Question: 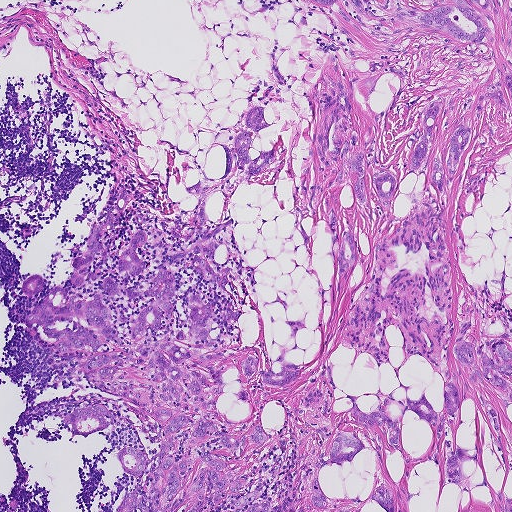
H&E-stained section of a sentinel lymph node (breast cancer), from a whole-slide image, viewed at about 5×: the field is about 0.93 mm across.
What fraction of the image area is metastatic tumour?

Choices:
 (A) about 10% to 20%
 (B) none: no tumour is outlined
 (C) about 5% or less
 (D) about 50% or more
 (E) about 25% to 45%

Answer: (A) about 10% to 20%
Boundaries of eight metastatic tumour regions, simplified and listed clockwise, largest first: region 1: (310, 0), (339, 0), (350, 16), (366, 21), (387, 14), (393, 0), (427, 12), (434, 9), (428, 0), (490, 0), (489, 9), (478, 11), (490, 31), (483, 42), (455, 39), (447, 33), (388, 17), (368, 22), (359, 32), (338, 13); region 2: (257, 106), (262, 106), (267, 123), (272, 125), (259, 130), (252, 141), (249, 152), (252, 160), (267, 150), (274, 149), (274, 155), (264, 170), (248, 178), (236, 166), (237, 154), (233, 142), (235, 137), (240, 132), (251, 131), (244, 123), (244, 117), (247, 111); region 3: (461, 126), (467, 126), (471, 130), (470, 141), (458, 162), (448, 192), (444, 182), (441, 195), (434, 186), (429, 176), (438, 146), (445, 167), (451, 133); region 4: (355, 133), (364, 156), (364, 187), (366, 199), (363, 203), (358, 200), (353, 190), (355, 173), (350, 171), (340, 182), (329, 186), (336, 175), (342, 151), (350, 142), (350, 136); region 5: (435, 100), (440, 103), (440, 109), (432, 131), (431, 149), (426, 160), (419, 169), (413, 169), (409, 166), (414, 143), (422, 134), (424, 114), (430, 103); region 6: (94, 404), (103, 406), (111, 411), (113, 416), (112, 420), (104, 427), (100, 426), (94, 418), (90, 418), (81, 422), (81, 427), (78, 429), (65, 425), (62, 421), (64, 416), (76, 410); region 7: (510, 72), (511, 74), (511, 101), (510, 94), (504, 86), (502, 92), (509, 113), (490, 98), (486, 96), (483, 102), (481, 113), (477, 121), (478, 103), (480, 97), (484, 93), (486, 88), (490, 84), (501, 81), (502, 86), (504, 78); region 8: (343, 233), (349, 233), (356, 255), (355, 260), (346, 268), (340, 278), (337, 254).
Two more tumour regions are annotated: one covers about 15% of the frame and lies mostly in its bottom left; one covers about 5% of the frame and lies mostly in its bottom right.
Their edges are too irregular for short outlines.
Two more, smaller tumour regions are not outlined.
About 20% of the field is tumour.